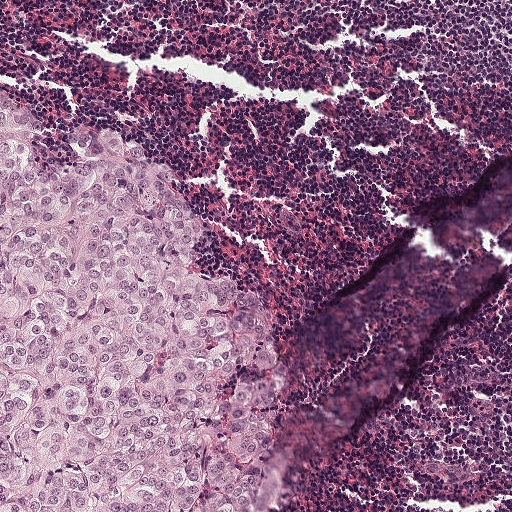
This is a crop of a whole-slide image: an H&E-stained breast-cancer sentinel lymph node section at roughly 10× magnification (the crop spans about 0.5 mm).
Metastatic tumour outline, simplified to 18 points and listed clockwise in crop pixels (x, y): (0, 95), (41, 116), (48, 144), (38, 162), (55, 170), (78, 160), (70, 135), (88, 124), (138, 143), (199, 217), (198, 271), (265, 298), (265, 328), (233, 388), (234, 419), (269, 409), (238, 511), (0, 511).
About 35% of this field is tumour.